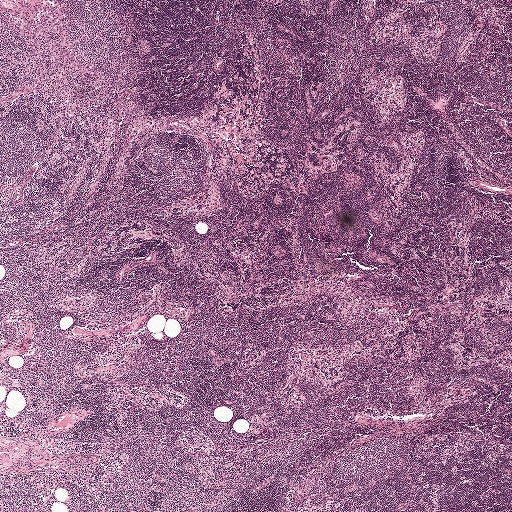
H&E-stained section of a sentinel lymph node (breast cancer), from a whole-slide image, viewed at about 2.5×: the field is about 2.0 mm across.